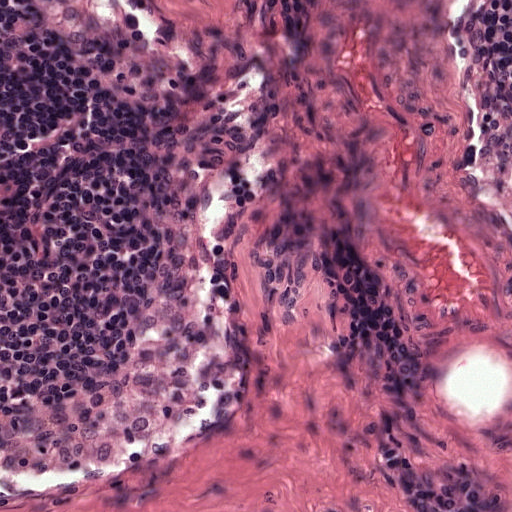
This is a crop of a whole-slide image: an H&E-stained breast-cancer sentinel lymph node section at roughly 20× magnification (the crop spans about 0.25 mm).